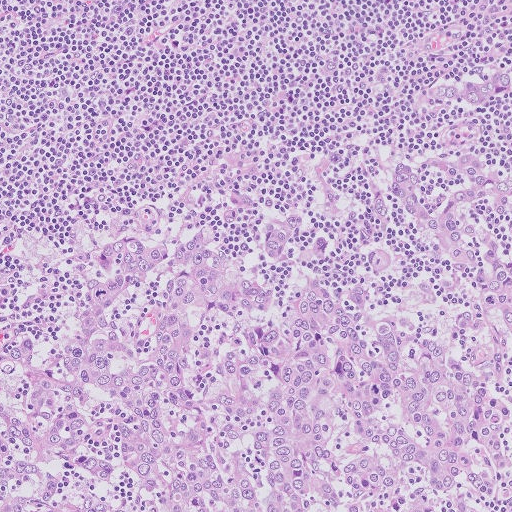
A 0.51-mm field of an H&E-stained sentinel lymph node from a breast-cancer patient (whole-slide image), shown at about 10×.
Question: Describe where the metastatic carcinoma lies in this crop.
Answer: One metastatic tumour region; its boundary, reduced to 17 corners and listed clockwise: (506, 67), (511, 91), (490, 123), (506, 164), (511, 511), (0, 511), (0, 264), (57, 261), (144, 214), (192, 214), (232, 189), (268, 208), (354, 216), (362, 173), (482, 136), (476, 114), (421, 96).
About 60% of the image area is annotated as tumour.